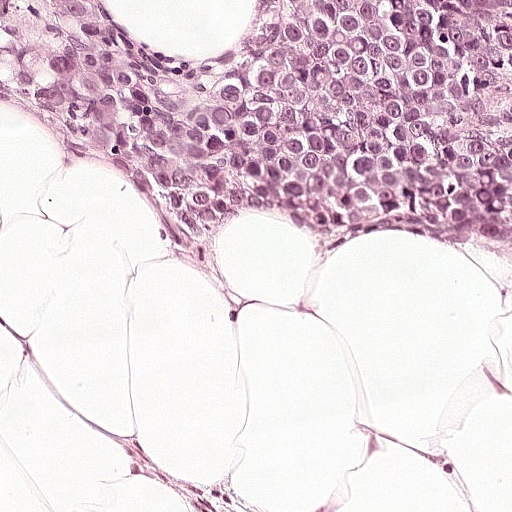
This is a crop of a whole-slide image: an H&E-stained breast-cancer sentinel lymph node section at roughly 20× magnification (the crop spans about 0.25 mm).
This field holds annotated metastatic tumour.
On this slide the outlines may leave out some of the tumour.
Tumour region outline (a closed clockwise path, crop pixels): (0, 0), (102, 0), (119, 31), (155, 54), (225, 60), (244, 48), (253, 0), (511, 0), (511, 259), (435, 229), (410, 243), (328, 246), (264, 214), (248, 216), (230, 240), (193, 235), (159, 210), (146, 182), (1, 108).
The annotated tumour makes up about 40% of the crop.